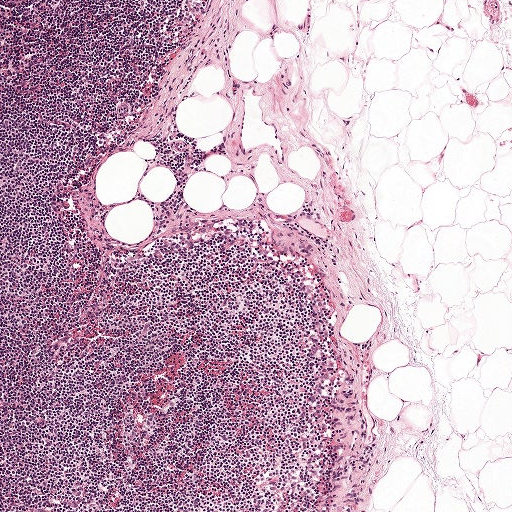
H&E-stained section of a sentinel lymph node (breast cancer), from a whole-slide image, viewed at about 5×: the field is about 1 mm across.